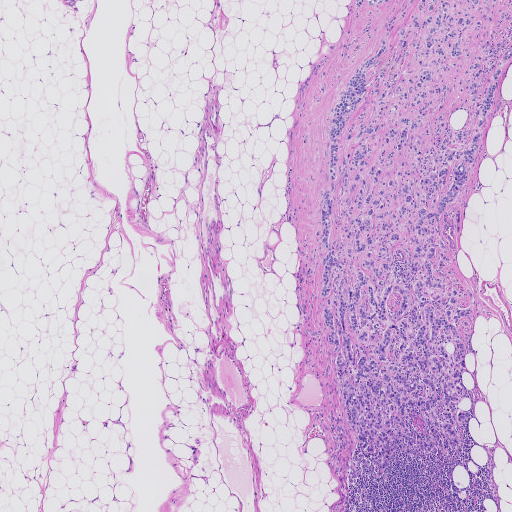
A 1.9-mm field of an H&E-stained sentinel lymph node from a breast-cancer patient (whole-slide image), shown at about 2.5×.
Question: Which parts of this field are metastatic tumour?
Answer: The outlined metastatic tumour's edge, as a closed clockwise path of 23 points: (408, 0), (511, 0), (511, 57), (439, 226), (459, 301), (468, 305), (468, 290), (474, 298), (458, 331), (470, 372), (458, 408), (470, 415), (448, 451), (398, 449), (378, 477), (378, 451), (347, 417), (323, 315), (330, 296), (320, 294), (332, 111), (383, 38), (393, 43).
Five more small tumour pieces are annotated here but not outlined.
About 25% of the image area is annotated as tumour.